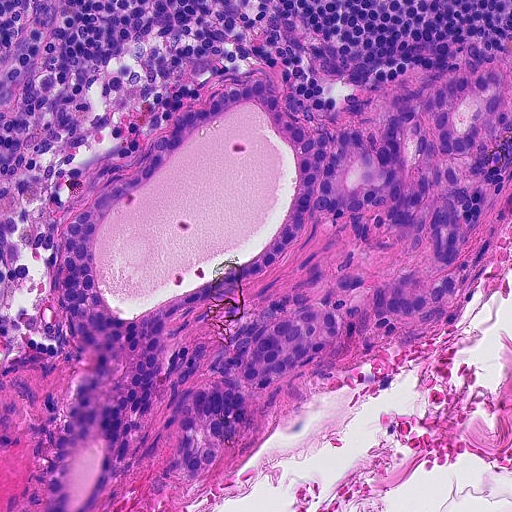
A 0.23-mm field of an H&E-stained sentinel lymph node from a breast-cancer patient (whole-slide image), shown at about 20×.
Outlines of three tumour regions, largest first (closed clockwise paths, crop pixels): region 1: (502, 72), (496, 122), (442, 161), (472, 188), (464, 254), (418, 260), (384, 206), (312, 218), (273, 268), (162, 330), (158, 380), (123, 416), (92, 511), (48, 496), (90, 352), (61, 314), (66, 226), (174, 114), (244, 78), (277, 78), (310, 136), (380, 139), (436, 83); region 2: (299, 292), (339, 317), (334, 354), (274, 390), (258, 392), (241, 386), (249, 400), (250, 420), (242, 435), (226, 442), (210, 472), (193, 478), (181, 468), (171, 434), (160, 430), (168, 403), (180, 392), (214, 382), (210, 368), (224, 338), (282, 294); region 3: (452, 274), (457, 283), (454, 296), (409, 319), (388, 316), (381, 318), (372, 314), (372, 290), (375, 284), (388, 286), (393, 294), (410, 298).
About 35% of this field is tumour.